Question: 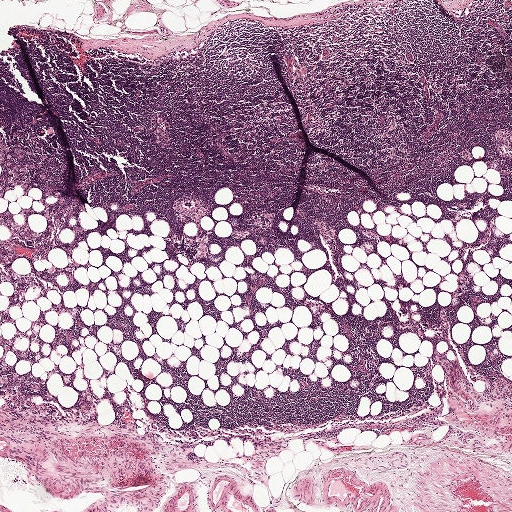
Which magnification is this H&E lymph node field most likely shown at?

Choices:
 (A) about 5×
 (B) about 2.5×
 (C) about 40×
 (D) about 10×
 (E) about 20×

Answer: (B) about 2.5×
This is a crop of a whole-slide image: an H&E-stained breast-cancer sentinel lymph node section at roughly 2.5× magnification (the crop spans about 2.0 mm).